Image:
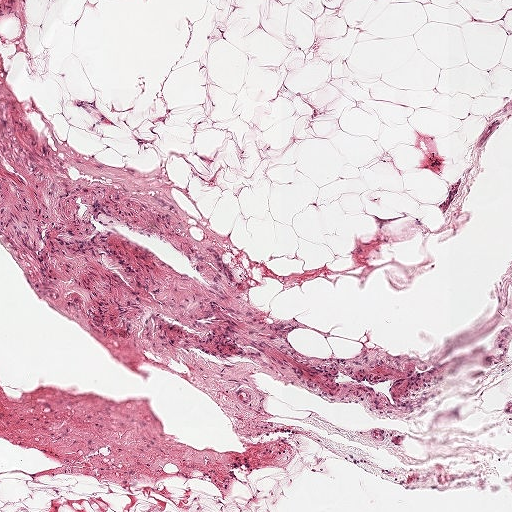
This is a crop of a whole-slide image: an H&E-stained breast-cancer sentinel lymph node section at roughly 5× magnification (the crop spans about 1 mm).
Question:
Does this lymph node field contain metastatic tumour?
Answer:
No. No metastatic tumour is outlined in this field.